Lymph node section stained with H&E, from a whole-slide image of a breast-cancer sentinel node. Magnification about 10×, about 0.5 mm across the frame.
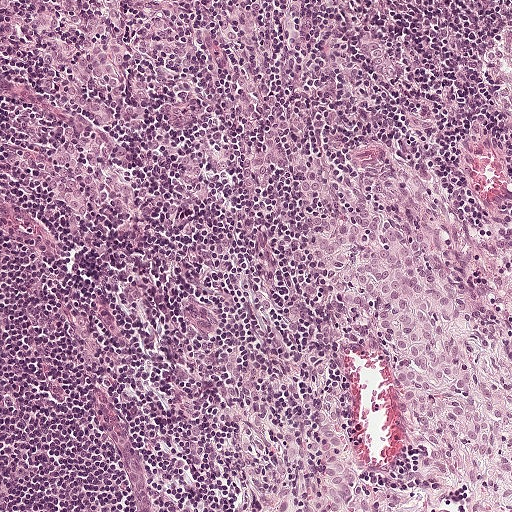
Tumour region outline (a closed clockwise path, crop pixels): (320, 176), (338, 178), (386, 206), (399, 223), (423, 232), (463, 277), (482, 359), (511, 404), (511, 427), (502, 430), (492, 462), (478, 462), (465, 450), (437, 473), (418, 465), (409, 450), (400, 358), (367, 335), (338, 293), (296, 267), (300, 251), (317, 237), (318, 209), (304, 186).
About 10% of this field is tumour.